Image:
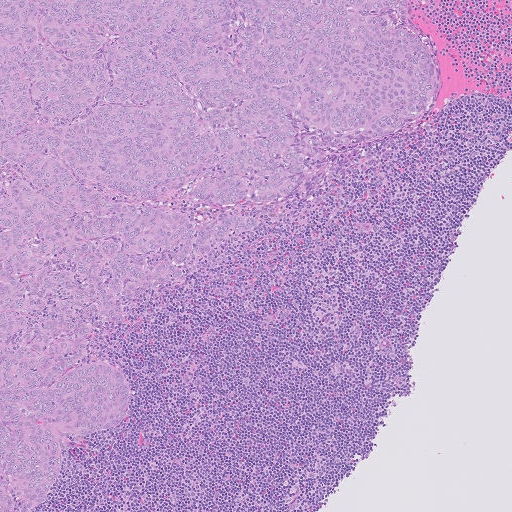
Lymph node section stained with H&E, from a whole-slide image of a breast-cancer sentinel node. Magnification about 5×, about 1.0 mm across the frame.
Question:
Show where the tumour is in this image.
Answer:
Metastatic tumour outline, simplified to 20 points and listed clockwise in crop pixels (x, y): (0, 0), (410, 0), (408, 27), (438, 56), (433, 110), (310, 159), (280, 199), (195, 214), (257, 216), (257, 227), (181, 282), (128, 299), (124, 320), (96, 331), (90, 352), (128, 376), (135, 408), (70, 444), (38, 511), (0, 511).
About 45% of the image area is annotated as tumour.